Question: 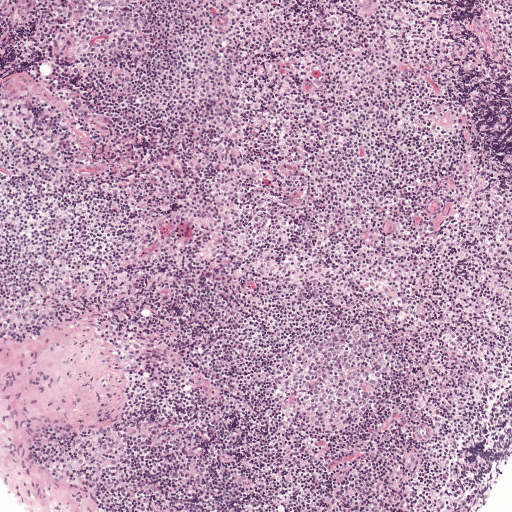
At roughly what magnification is this field shown?

Choices:
 (A) about 40×
 (B) about 20×
 (C) about 5×
 (D) about 10×
 (E) about 2.5×

Answer: (C) about 5×
Lymph node section stained with H&E, from a whole-slide image of a breast-cancer sentinel node. Magnification about 5×, about 1 mm across the frame.